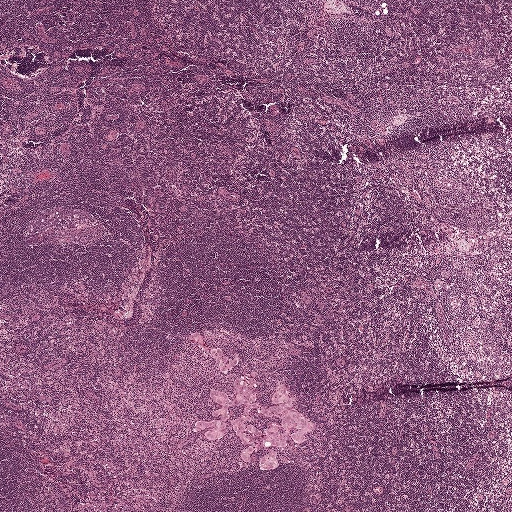
A 2.0-mm field of an H&E-stained sentinel lymph node from a breast-cancer patient (whole-slide image), shown at about 2.5×.